Question: 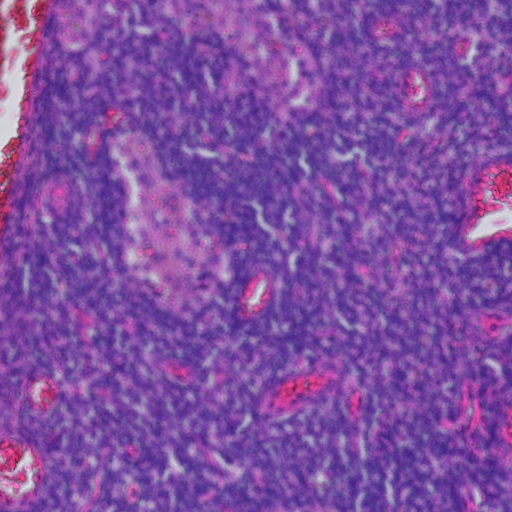
About what magnification does this crop show?

Choices:
 (A) about 20×
 (B) about 10×
 (C) about 2.5×
 (D) about 5×
 (E) about 40×

Answer: (B) about 10×
This is a crop of a whole-slide image: an H&E-stained breast-cancer sentinel lymph node section at roughly 10× magnification (the crop spans about 0.46 mm).